A 2.0-mm field of an H&E-stained sentinel lymph node from a breast-cancer patient (whole-slide image), shown at about 2.5×.
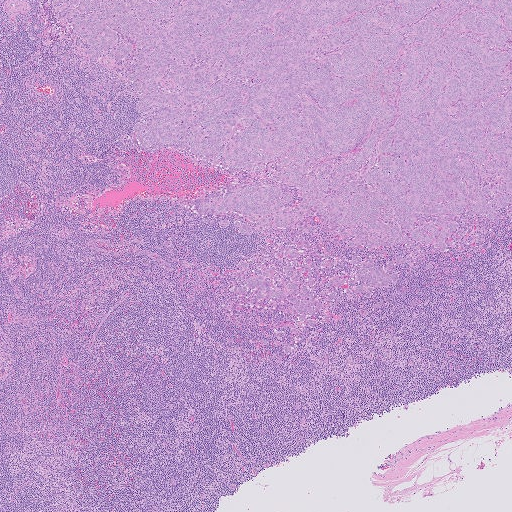
The outlined metastatic tumour's edge, as a closed clockwise path of 24 points: (511, 0), (511, 207), (491, 220), (464, 211), (437, 266), (405, 269), (368, 298), (340, 293), (331, 321), (304, 331), (234, 294), (248, 272), (239, 263), (258, 275), (281, 232), (223, 231), (217, 216), (188, 206), (244, 176), (135, 147), (136, 100), (117, 62), (71, 39), (48, 2).
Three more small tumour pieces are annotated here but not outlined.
About 35% of this field is tumour.